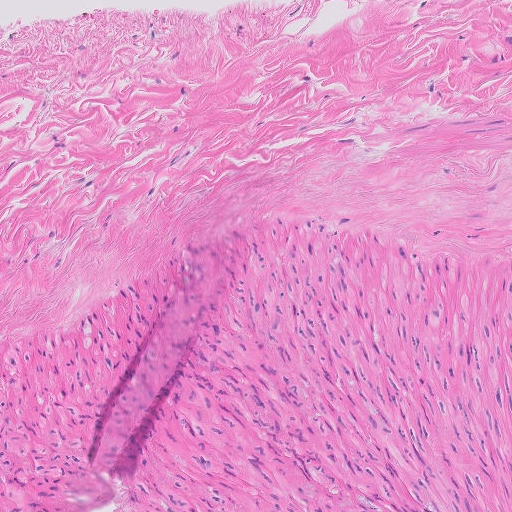
Lymph node section stained with H&E, from a whole-slide image of a breast-cancer sentinel node. Magnification about 10×, about 0.51 mm across the frame.